Image:
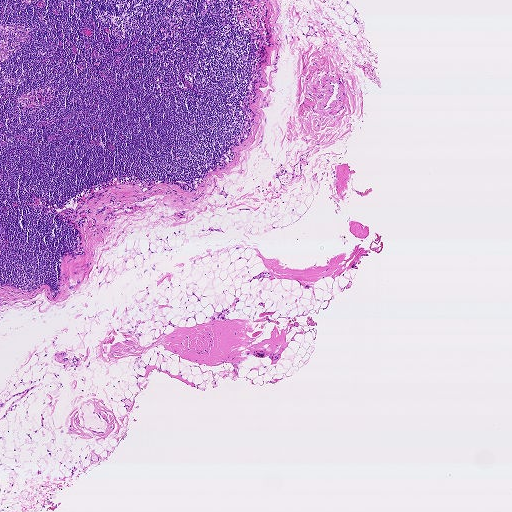
Lymph node section stained with H&E, from a whole-slide image of a breast-cancer sentinel node. Magnification about 2.5×, about 1.9 mm across the frame.
Question:
Is there metastatic carcinoma in this field?
Answer:
No: no metastatic tumour is outlined anywhere in this field.